Question: 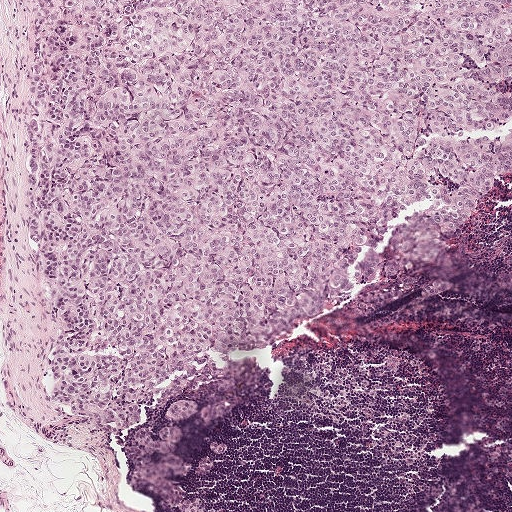
Lymph node section stained with H&E, from a whole-slide image of a breast-cancer sentinel node. Magnification about 5×, about 1 mm across the frame.
About how much of this crop is taken up by metastatic carcinoma?

Choices:
 (A) about 25% to 45%
 (B) about 10% to 20%
 (C) none: no tumour is outlined
 (D) about 50% or more
 (E) about 5% or less

Answer: (D) about 50% or more
About 55% of the field is tumour.
Boundaries of two metastatic tumour regions, simplified and listed clockwise, largest first: region 1: (38, 0), (511, 0), (511, 81), (502, 86), (511, 122), (453, 138), (511, 136), (511, 165), (454, 228), (434, 219), (429, 198), (393, 218), (264, 319), (253, 347), (206, 351), (217, 368), (210, 382), (169, 398), (156, 386), (114, 436), (49, 397), (61, 322), (26, 224); region 2: (183, 500), (187, 500), (193, 502), (197, 500), (201, 500), (202, 502), (203, 511), (184, 511), (181, 501).